This is a crop of a whole-slide image: an H&E-stained breast-cancer sentinel lymph node section at roughly 20× magnification (the crop spans about 0.25 mm).
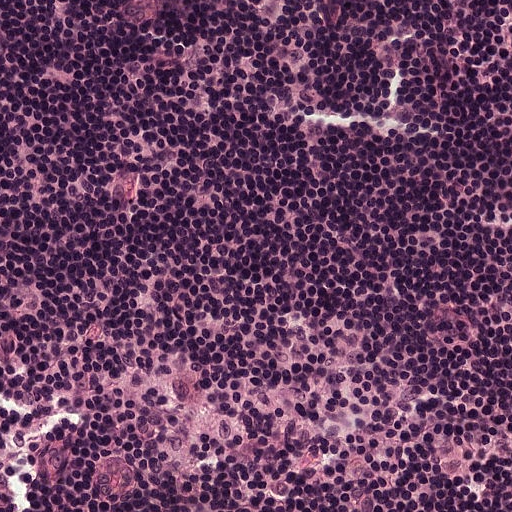
Question: Is any metastatic breast cancer visible in this crop?
Answer: No. No metastatic tumour is outlined in this field.